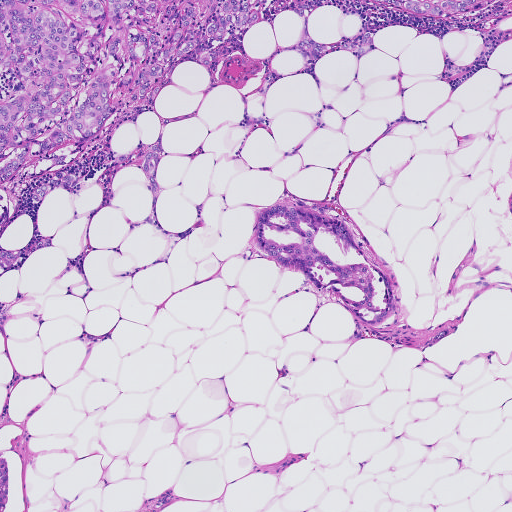
H&E-stained section of a sentinel lymph node (breast cancer), from a whole-slide image, viewed at about 5×: the field is about 0.93 mm across.
Seven metastatic tumour regions, each outlined as a closed clockwise path in crop pixels (x, y), largest first: region 1: (0, 0), (180, 0), (182, 9), (198, 10), (203, 24), (219, 0), (243, 0), (256, 9), (257, 23), (177, 58), (148, 104), (58, 150), (69, 155), (66, 171), (81, 180), (77, 188), (58, 188), (42, 203), (30, 200), (60, 167), (45, 159), (28, 160), (1, 185); region 2: (282, 204), (340, 217), (372, 262), (390, 279), (392, 315), (380, 325), (372, 325), (358, 319), (331, 292), (263, 257), (252, 229), (254, 215), (259, 210); region 3: (307, 3), (310, 7), (308, 18), (309, 33), (316, 42), (337, 46), (367, 32), (372, 31), (375, 36), (375, 46), (372, 51), (358, 59), (350, 52), (334, 51), (315, 62), (304, 62), (300, 53), (296, 49), (304, 23), (294, 10), (296, 5); region 4: (366, 0), (502, 0), (481, 10), (448, 16), (425, 16), (403, 9); region 5: (161, 140), (166, 154), (159, 162), (157, 176), (164, 188), (155, 206), (144, 172), (138, 165), (142, 158), (120, 162), (116, 156), (131, 153); region 6: (53, 235), (53, 247), (37, 252), (32, 254), (24, 261), (8, 267), (0, 267), (0, 253), (8, 250), (26, 250), (32, 248), (39, 239), (44, 237); region 7: (0, 452), (6, 458), (8, 473), (8, 496), (3, 510), (0, 511).
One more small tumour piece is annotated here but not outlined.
The annotated tumour makes up about 15% of the crop.